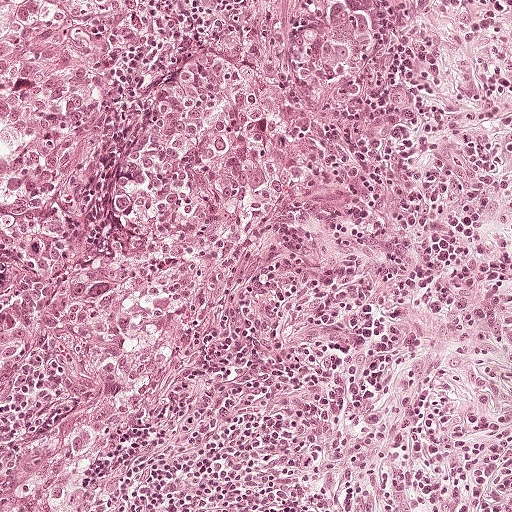
A 0.5-mm field of an H&E-stained sentinel lymph node from a breast-cancer patient (whole-slide image), shown at about 10×.
The outlined metastatic tumour's edge, as a closed clockwise path of 7 points: (0, 0), (446, 0), (414, 72), (329, 179), (226, 233), (104, 508), (0, 511).
The annotated tumour makes up about 50% of the crop.